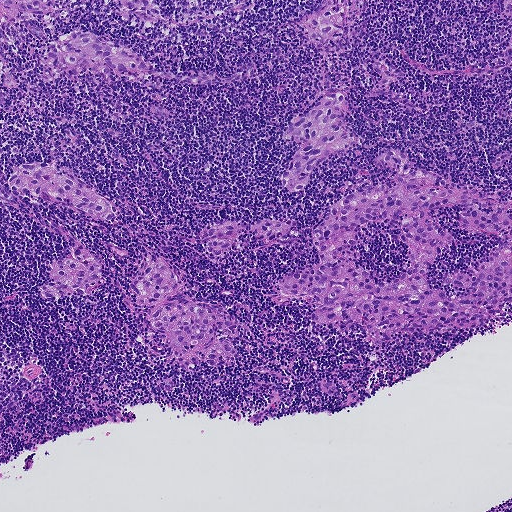
A 0.93-mm field of an H&E-stained sentinel lymph node from a breast-cancer patient (whole-slide image), shown at about 5×.
The eight largest tumour regions' boundaries, simplified and listed clockwise, largest first: region 1: (390, 149), (446, 180), (501, 194), (502, 203), (511, 201), (511, 304), (504, 304), (502, 321), (452, 334), (396, 333), (374, 344), (361, 325), (314, 322), (316, 305), (275, 288), (281, 275), (319, 265), (312, 227), (334, 205), (367, 186), (396, 184), (397, 170), (374, 163); region 2: (150, 253), (167, 259), (185, 275), (182, 292), (199, 300), (220, 303), (238, 324), (238, 336), (232, 346), (237, 356), (230, 366), (223, 367), (202, 361), (188, 367), (178, 363), (150, 328), (146, 316), (149, 306), (140, 306), (136, 295), (130, 294), (128, 289), (134, 272), (138, 274); region 3: (336, 92), (346, 96), (351, 106), (343, 123), (344, 129), (347, 134), (358, 137), (361, 142), (318, 162), (306, 184), (297, 192), (292, 192), (282, 186), (280, 175), (288, 167), (295, 151), (304, 142), (286, 143), (282, 139), (292, 118), (309, 113), (324, 94); region 4: (75, 30), (96, 34), (131, 50), (154, 64), (153, 70), (114, 77), (96, 74), (91, 70), (84, 71), (80, 75), (50, 82), (44, 80), (46, 74), (41, 55), (60, 38); region 5: (32, 161), (43, 163), (66, 172), (96, 192), (116, 207), (116, 213), (115, 219), (109, 220), (97, 218), (64, 202), (35, 195), (11, 194), (7, 183), (8, 178), (20, 165); region 6: (323, 0), (366, 0), (365, 13), (357, 24), (349, 50), (328, 55), (322, 53), (311, 45), (306, 32), (296, 22), (298, 18), (311, 14); region 7: (81, 243), (100, 257), (101, 268), (101, 280), (90, 294), (85, 296), (67, 295), (57, 301), (51, 301), (41, 296), (39, 291), (42, 285), (53, 281), (48, 277), (47, 271), (49, 265), (53, 261), (71, 257), (75, 244); region 8: (260, 219), (290, 220), (295, 220), (296, 226), (278, 240), (266, 243), (260, 242), (254, 232), (248, 230), (243, 232), (234, 247), (219, 256), (213, 256), (200, 244), (199, 232), (202, 227), (212, 222), (229, 220), (250, 226).
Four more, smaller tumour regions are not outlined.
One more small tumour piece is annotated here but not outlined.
About 20% of the image area is annotated as tumour.